Question: 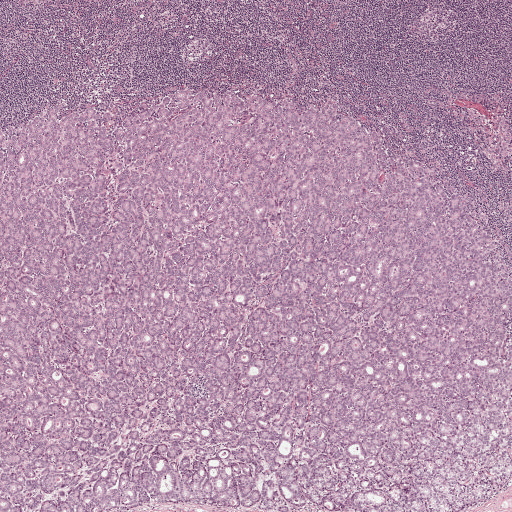
This is a crop of a whole-slide image: an H&E-stained breast-cancer sentinel lymph node section at roughly 2.5× magnification (the crop spans about 2.0 mm).
What fraction of the image area is metastatic tumour?

Choices:
 (A) about 5% or less
 (B) none: no tumour is outlined
 (C) about 10% to 20%
 (D) about 50% or more
 (E) about 25% to 45%

Answer: (D) about 50% or more
About 75% of the field is tumour.
Tumour region outline (a closed clockwise path, crop pixels): (194, 88), (329, 98), (470, 196), (511, 268), (511, 483), (463, 511), (0, 511), (0, 129), (62, 100), (59, 120), (88, 107), (124, 115).